Question: 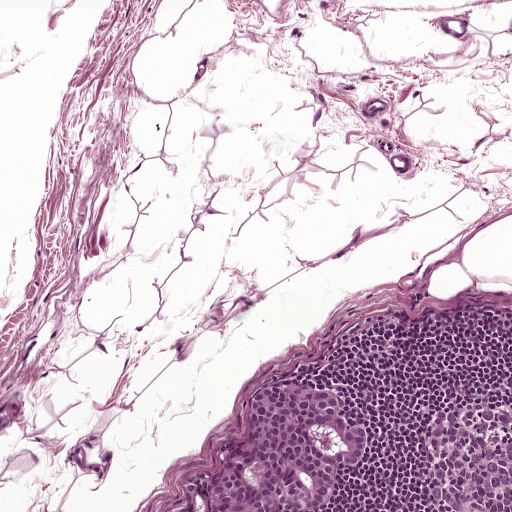
About what magnification does this crop show?

Choices:
 (A) about 10×
 (B) about 40×
 (C) about 2.5×
 (D) about 20×
 (E) about 5×

Answer: (A) about 10×
H&E-stained section of a sentinel lymph node (breast cancer), from a whole-slide image, viewed at about 10×: the field is about 0.5 mm across.
Metastatic tumour outline, simplified to 10 points and listed clockwise in crop pixels (x, y): (316, 381), (358, 390), (380, 427), (362, 464), (324, 499), (328, 511), (163, 511), (189, 472), (225, 436), (252, 388).
About 5% of this field is tumour.
Question: 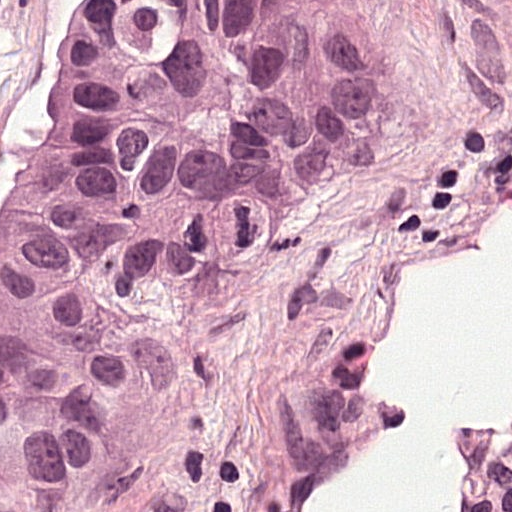
About what magnification does this crop show?

Choices:
 (A) about 2.5×
 (B) about 40×
 (C) about 5×
 (D) about 10×
 (E) about 20×

Answer: (B) about 40×
This is a crop of a whole-slide image: an H&E-stained breast-cancer sentinel lymph node section at roughly 40× magnification (the crop spans about 0.12 mm).
The outlined metastatic tumour's edge, as a closed clockwise path of 10 points: (435, 0), (438, 75), (398, 182), (239, 308), (157, 468), (98, 479), (83, 511), (2, 511), (0, 201), (72, 1).
About 55% of the image area is annotated as tumour.
Question: 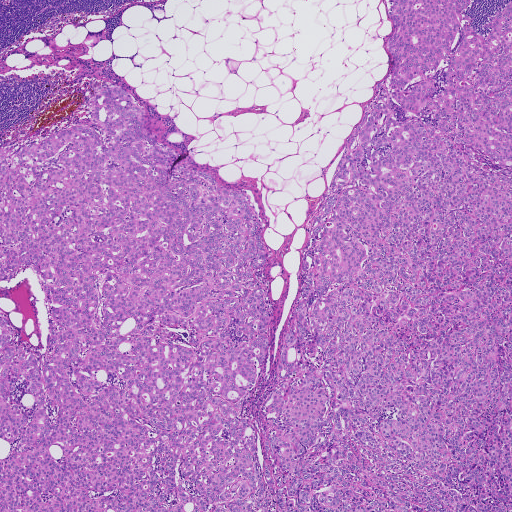
About what magnification does this crop show?

Choices:
 (A) about 10×
 (B) about 40×
 (C) about 5×
 (D) about 2.5×
 (E) about 20×

Answer: (D) about 2.5×
A 1.9-mm field of an H&E-stained sentinel lymph node from a breast-cancer patient (whole-slide image), shown at about 2.5×.
Metastatic tumour outline, simplified to 20 points and listed clockwise in crop pixels (x, y): (385, 0), (471, 0), (462, 12), (486, 37), (511, 0), (511, 511), (0, 511), (0, 142), (92, 125), (104, 81), (146, 109), (162, 142), (250, 197), (274, 316), (242, 415), (262, 471), (263, 405), (303, 287), (308, 226), (392, 64).
The annotated tumour makes up about 75% of the crop.
Question: 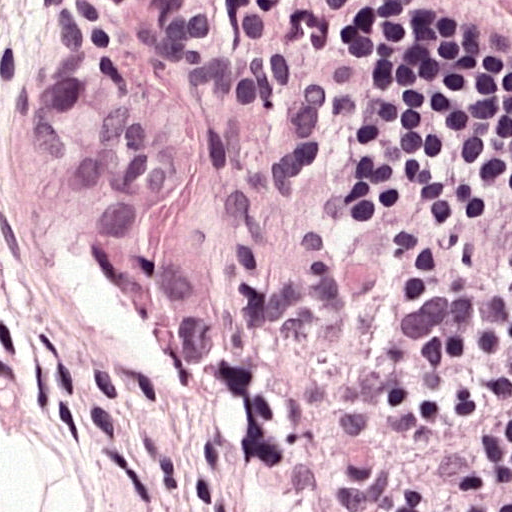
About what magnification does this crop show?

Choices:
 (A) about 40×
 (B) about 10×
 (C) about 20×
 (D) about 2.5×
 (E) about 5×

Answer: (A) about 40×
This is a crop of a whole-slide image: an H&E-stained breast-cancer sentinel lymph node section at roughly 40× magnification (the crop spans about 0.12 mm).
The outlined metastatic tumour's edge, as a closed clockwise path of 12 points: (90, 24), (147, 39), (201, 101), (209, 161), (198, 224), (225, 281), (233, 339), (185, 370), (47, 256), (0, 184), (0, 91), (34, 45).
The annotated tumour makes up about 20% of the crop.